Lymph node section stained with H&E, from a whole-slide image of a breast-cancer sentinel node. Magnification about 10×, about 0.5 mm across the frame.
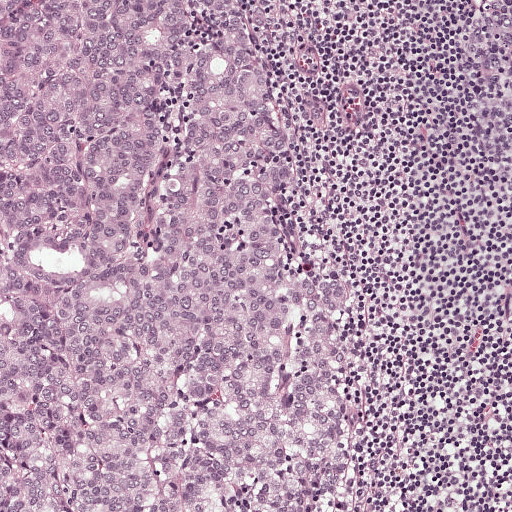
One metastatic tumour region; its boundary, reduced to 8 corners and listed clockwise: (0, 0), (250, 0), (304, 164), (306, 248), (352, 292), (372, 420), (365, 511), (0, 511).
About 65% of the image area is annotated as tumour.